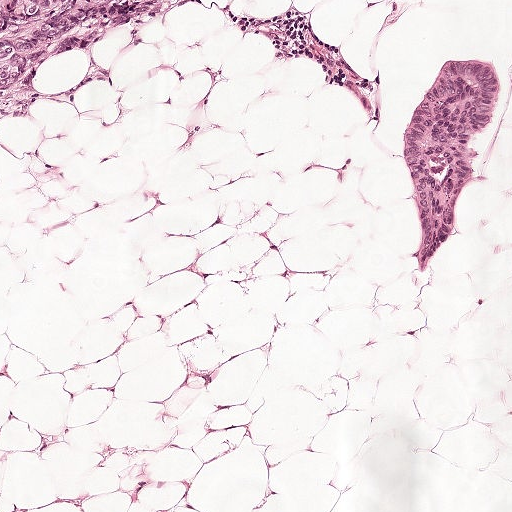
A 0.5-mm field of an H&E-stained sentinel lymph node from a breast-cancer patient (whole-slide image), shown at about 10×.
Metastatic tumour is annotated in this field.
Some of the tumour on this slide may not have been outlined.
Boundaries of two metastatic tumour regions, simplified and listed clockwise, largest first: region 1: (492, 64), (504, 72), (507, 110), (480, 145), (482, 177), (473, 188), (468, 222), (440, 272), (422, 281), (418, 278), (424, 266), (421, 216), (408, 181), (407, 144), (417, 112), (436, 80), (454, 65); region 2: (0, 0), (198, 0), (148, 24), (137, 24), (132, 34), (121, 34), (94, 56), (78, 61), (78, 66), (73, 66), (24, 114), (19, 114), (19, 120), (0, 131).
About 10% of the image area is annotated as tumour.